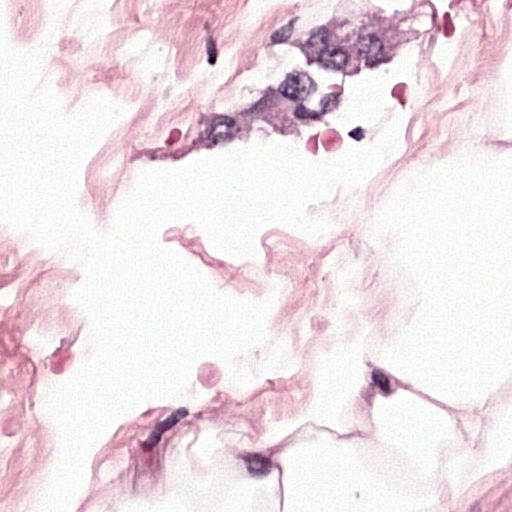
This is a crop of a whole-slide image: an H&E-stained breast-cancer sentinel lymph node section at roughly 40× magnification (the crop spans about 0.12 mm).
Tumour region outline (a closed clockwise path, crop pixels): (346, 7), (438, 24), (387, 92), (259, 145), (148, 165), (151, 131), (243, 64).
About 10% of this field is tumour.